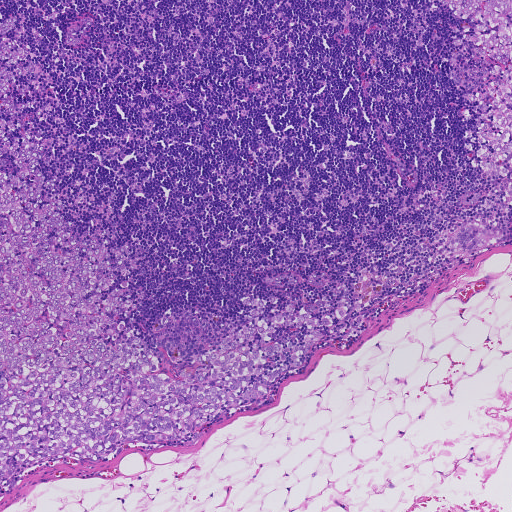
H&E-stained section of a sentinel lymph node (breast cancer), from a whole-slide image, viewed at about 5×: the field is about 0.93 mm across.
Four metastatic tumour regions, each outlined as a closed clockwise path in crop pixels (x, y), largest first: region 1: (8, 41), (35, 61), (17, 77), (16, 99), (43, 109), (17, 127), (46, 145), (40, 166), (59, 184), (63, 217), (112, 256), (133, 251), (129, 276), (102, 300), (131, 286), (128, 327), (161, 372), (196, 370), (204, 350), (249, 323), (256, 307), (242, 296), (278, 297), (263, 317), (291, 301), (311, 316), (342, 300), (347, 312), (303, 364), (216, 416), (194, 444), (142, 442), (111, 461), (42, 465), (1, 496); region 2: (423, 0), (511, 0), (511, 205), (508, 209), (501, 208), (499, 186), (502, 178), (487, 176), (475, 167), (470, 162), (474, 155), (463, 145), (470, 142), (464, 137), (469, 131), (477, 129), (475, 121), (479, 106), (478, 102), (464, 97), (467, 90), (482, 90), (498, 66), (472, 50), (462, 38), (473, 31), (470, 24), (456, 19), (448, 6); region 3: (464, 225), (477, 226), (488, 231), (487, 240), (473, 250), (461, 250), (449, 242), (451, 235); region 4: (0, 11), (3, 13), (5, 19), (16, 17), (18, 24), (14, 29), (3, 35), (0, 35).
About 25% of the image area is annotated as tumour.